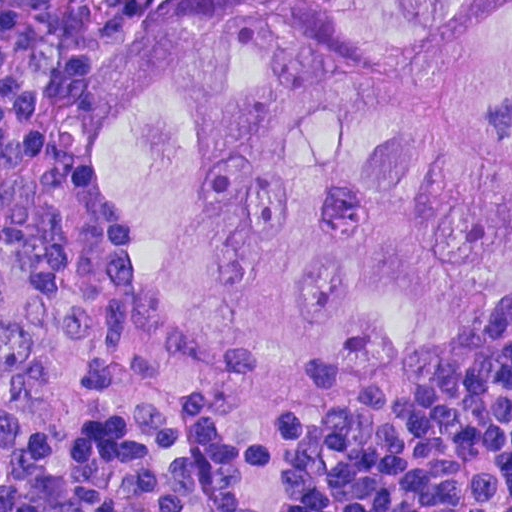
H&E-stained section of a sentinel lymph node (breast cancer), from a whole-slide image, viewed at about 40×: the field is about 0.12 mm across.
Metastatic tumour outline, simplified to 10 points and listed clockwise in crop pixels (x, y): (220, 0), (511, 0), (511, 322), (385, 380), (222, 365), (147, 333), (98, 268), (72, 187), (92, 108), (149, 46).
Tumour covers about 55% of the frame.